Image:
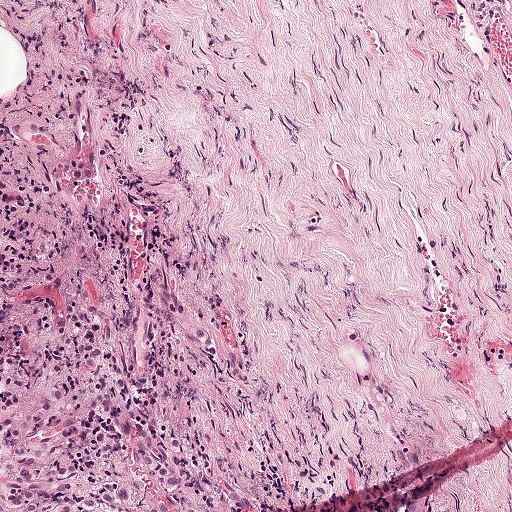
Lymph node section stained with H&E, from a whole-slide image of a breast-cancer sentinel node. Magnification about 10×, about 0.5 mm across the frame.
Question:
Trace the edge of each tumour region in this crop, as (x, y) pixel points.
Answer:
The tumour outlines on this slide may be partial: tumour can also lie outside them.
Outlines of two tumour regions, largest first (closed clockwise paths, crop pixels): region 1: (0, 0), (99, 0), (162, 152), (162, 219), (137, 282), (132, 381), (106, 402), (27, 428), (1, 474); region 2: (64, 429), (189, 429), (244, 440), (281, 475), (298, 511), (0, 511), (0, 482), (35, 447).
The annotated tumour makes up about 30% of the crop.